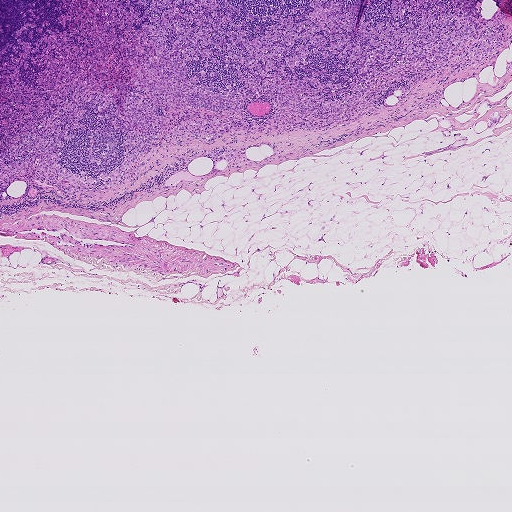
This is a crop of a whole-slide image: an H&E-stained breast-cancer sentinel lymph node section at roughly 2.5× magnification (the crop spans about 1.9 mm).
This field holds annotated metastatic tumour.
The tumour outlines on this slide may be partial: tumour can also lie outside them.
The outlined metastatic tumour's edge, as a closed clockwise path of 21 points: (0, 0), (229, 0), (245, 16), (270, 13), (274, 0), (483, 0), (484, 19), (498, 6), (510, 16), (511, 43), (494, 67), (422, 77), (388, 96), (392, 106), (344, 126), (186, 140), (160, 151), (134, 184), (78, 198), (31, 173), (4, 185).
About 25% of the image area is annotated as tumour.